A 1-mm field of an H&E-stained sentinel lymph node from a breast-cancer patient (whole-slide image), shown at about 5×.
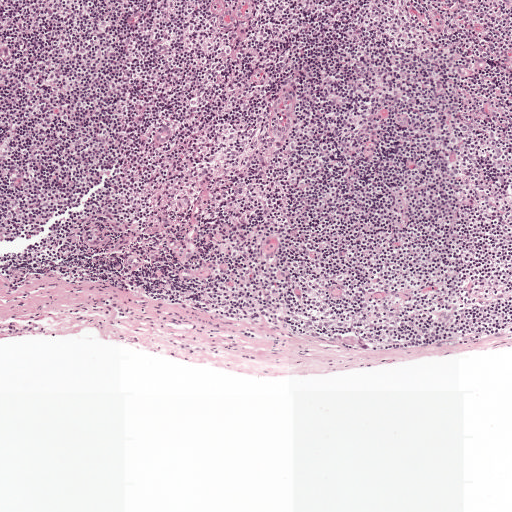
Question: Outline the metastatic carcinoma in this image, as closed paths of (x, y) pixel coordinates.
Answer: Tumour region outline (a closed clockwise path, crop pixels): (337, 334), (341, 335), (342, 338), (353, 336), (365, 340), (369, 346), (369, 349), (360, 349), (336, 340).
Tumour covers under 5% of the frame.